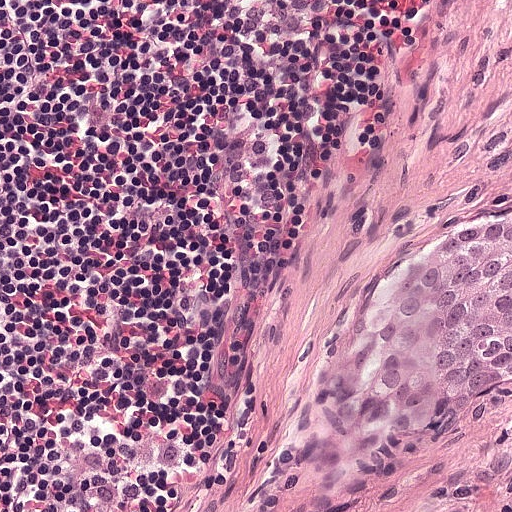
Lymph node section stained with H&E, from a whole-slide image of a breast-cancer sentinel node. Magnification about 20×, about 0.25 mm across the frame.
Question: Is any metastatic breast cancer visible in this crop?
Answer: Yes.
Tumour region outline (a closed clockwise path, crop pixels): (508, 221), (511, 389), (433, 426), (400, 456), (377, 463), (333, 460), (338, 384), (364, 340), (414, 284), (438, 243).
The annotated tumour makes up about 10% of the crop.